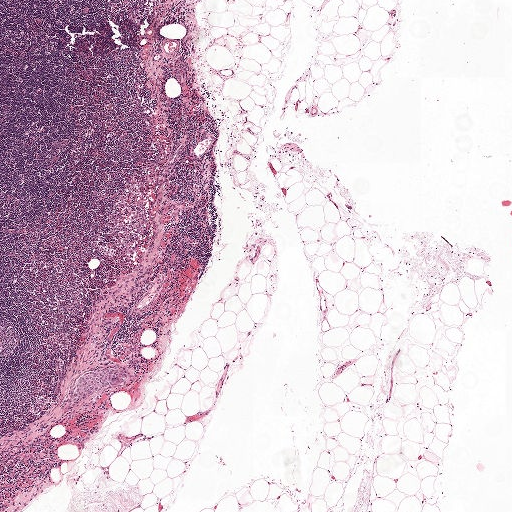
A 2.0-mm field of an H&E-stained sentinel lymph node from a breast-cancer patient (whole-slide image), shown at about 2.5×.
One metastatic tumour region; its boundary, reduced to 11 corners and listed clockwise: (123, 365), (127, 366), (128, 371), (123, 382), (93, 392), (79, 401), (70, 401), (71, 392), (83, 374), (102, 367), (113, 368).
Tumour covers under 5% of the frame.